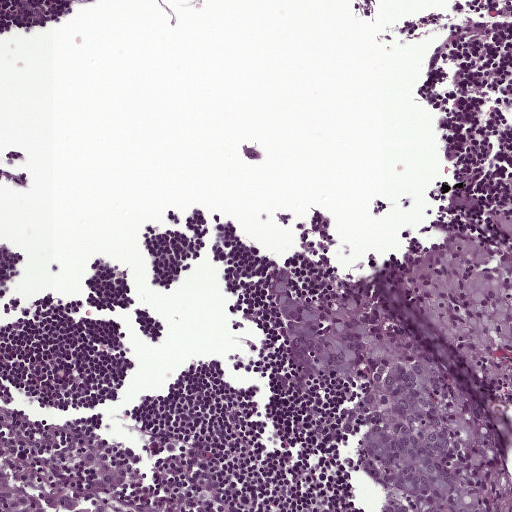
This is a crop of a whole-slide image: an H&E-stained breast-cancer sentinel lymph node section at roughly 10× magnification (the crop spans about 0.5 mm).
Question: Describe where the metastatic carcinoma lies in this crop.
Answer: Tumour region outline (a closed clockwise path, crop pixels): (511, 203), (511, 458), (501, 470), (501, 511), (380, 511), (370, 480), (351, 472), (346, 450), (360, 404), (354, 383), (285, 363), (267, 274), (282, 260), (311, 296), (329, 274).
The annotated tumour makes up about 20% of the crop.

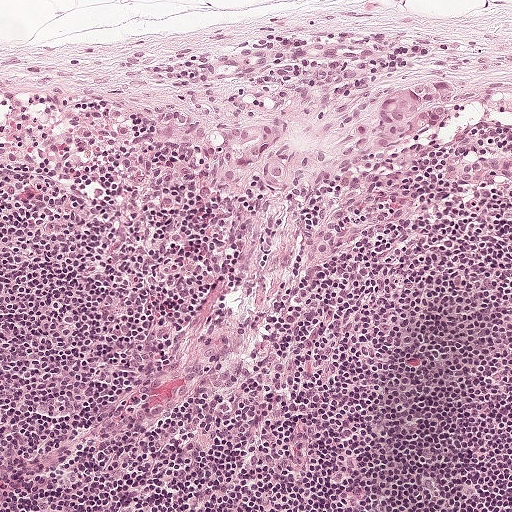
H&E-stained section of a sentinel lymph node (breast cancer), from a whole-slide image, viewed at about 10×: the field is about 0.5 mm across.
Question: Describe where the metastatic carcinoma lies in this crop.
Answer: Boundaries of two metastatic tumour regions, simplified and listed clockwise, largest first: region 1: (440, 83), (451, 86), (459, 100), (459, 107), (443, 127), (412, 144), (383, 154), (366, 174), (332, 186), (328, 184), (331, 171), (350, 138), (375, 122), (383, 106), (415, 88); region 2: (264, 116), (278, 120), (282, 124), (282, 144), (270, 152), (256, 176), (246, 186), (234, 191), (219, 191), (212, 189), (209, 177), (214, 165), (211, 142), (214, 130), (216, 126), (230, 123), (250, 129).
About 5% of this field is tumour.

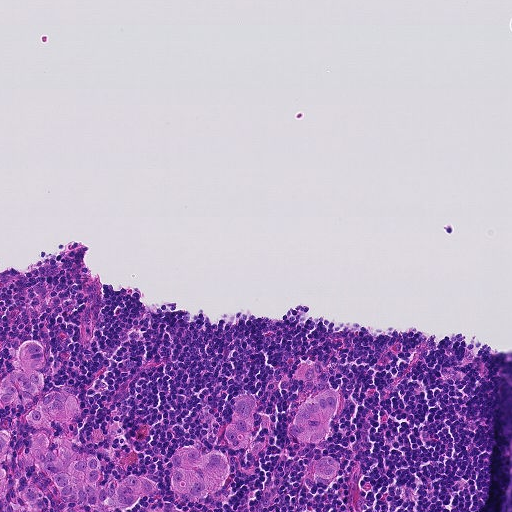
Lymph node section stained with H&E, from a whole-slide image of a breast-cancer sentinel node. Magnification about 10×, about 0.46 mm across the frame.
Question: Describe where the metastatic carcinoma lies in this crop.
Answer: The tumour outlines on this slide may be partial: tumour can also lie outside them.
Outlines of three tumour regions, largest first (closed clockwise paths, crop pixels): region 1: (28, 338), (45, 346), (40, 400), (56, 385), (74, 388), (84, 405), (76, 422), (51, 422), (53, 434), (98, 454), (100, 486), (128, 474), (156, 482), (129, 510), (0, 511), (0, 429), (11, 446), (4, 464), (18, 473), (38, 431), (27, 424), (28, 406), (0, 405), (0, 379); region 2: (256, 394), (253, 430), (246, 448), (238, 451), (228, 445), (220, 452), (229, 459), (231, 478), (220, 494), (181, 494), (176, 506), (181, 511), (153, 511), (173, 504), (178, 493), (168, 485), (173, 467), (171, 454), (188, 444), (204, 454), (218, 451), (226, 440), (235, 398); region 3: (325, 393), (341, 397), (338, 414), (330, 421), (327, 438), (311, 442), (294, 442), (291, 427), (296, 411), (309, 400).
About 5% of the image area is annotated as tumour.

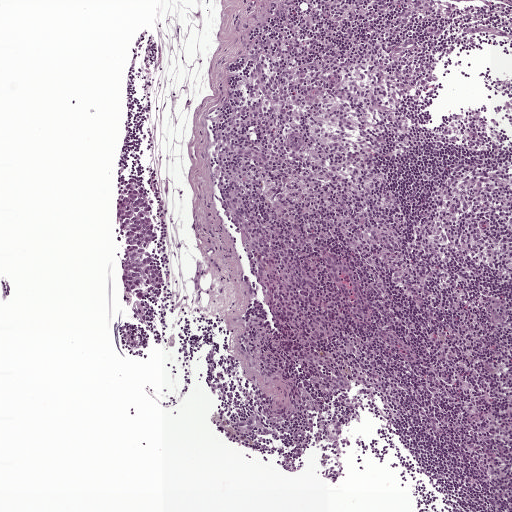
This is a crop of a whole-slide image: an H&E-stained breast-cancer sentinel lymph node section at roughly 5× magnification (the crop spans about 1 mm).
Question: Describe where the metastatic carcinoma lies in this crop.
Answer: One metastatic tumour region; its boundary, reduced to 23 corners and listed clockwise: (137, 175), (143, 178), (150, 189), (153, 201), (152, 214), (158, 238), (151, 248), (151, 253), (159, 262), (164, 273), (164, 287), (146, 304), (148, 322), (141, 323), (133, 320), (134, 298), (119, 285), (117, 261), (122, 248), (118, 242), (115, 198), (116, 186), (124, 176).
Under 5% of this field is tumour.